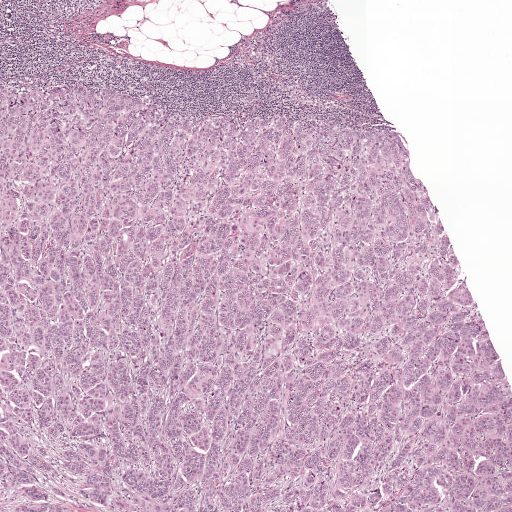
Lymph node section stained with H&E, from a whole-slide image of a breast-cancer sentinel node. Magnification about 2.5×, about 2.0 mm across the frame.
Question: Which parts of this field are metastatic tumour?
Answer: Tumour region outline (a closed clockwise path, crop pixels): (0, 79), (116, 91), (175, 113), (395, 127), (508, 375), (511, 511), (0, 511).
The annotated tumour makes up about 75% of the crop.